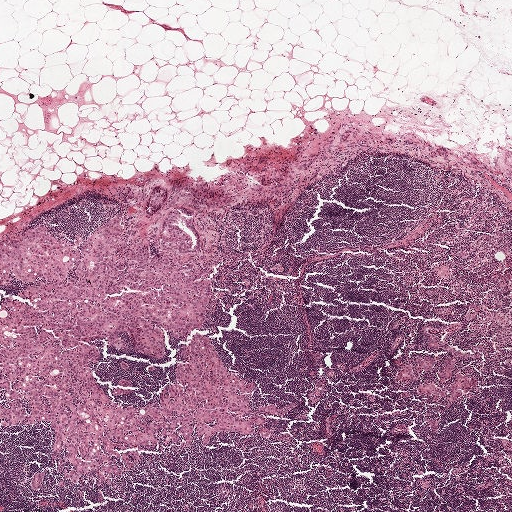
Lymph node section stained with H&E, from a whole-slide image of a breast-cancer sentinel node. Magnification about 2.5×, about 2.0 mm across the frame.
Metastatic tumour is annotated in this field.
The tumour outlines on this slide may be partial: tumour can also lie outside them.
Boundaries of eight metastatic tumour regions, simplified and listed clockwise, largest first: region 1: (189, 207), (202, 244), (173, 254), (212, 280), (205, 316), (181, 339), (161, 326), (158, 357), (128, 331), (124, 347), (98, 339), (94, 378), (122, 407), (161, 400), (203, 332), (255, 381), (242, 416), (267, 423), (204, 444), (195, 428), (190, 447), (159, 430), (111, 485), (90, 472), (59, 486), (49, 421), (0, 427), (0, 312), (11, 301), (31, 303), (22, 280), (0, 286), (3, 246), (38, 225), (81, 245), (117, 214), (111, 258), (145, 242), (153, 257), (167, 213); region 2: (465, 374), (474, 377), (476, 384), (474, 388), (465, 387), (464, 389), (467, 390), (469, 393), (452, 401), (449, 399), (450, 390), (457, 375); region 3: (450, 355), (453, 357), (454, 369), (449, 380), (440, 382), (437, 379), (437, 374), (445, 358); region 4: (433, 384), (446, 391), (448, 394), (448, 396), (446, 398), (440, 398), (436, 400), (434, 398), (436, 393), (430, 396), (422, 394), (418, 391), (418, 385); region 5: (160, 189), (163, 189), (165, 192), (165, 201), (161, 207), (148, 215), (146, 210), (154, 193); region 6: (409, 362), (412, 363), (415, 371), (415, 380), (405, 380), (395, 383), (393, 382), (394, 376), (403, 368), (405, 365); region 7: (430, 355), (434, 358), (433, 371), (425, 372), (420, 369), (415, 361), (415, 356), (424, 357); region 8: (39, 472), (43, 474), (42, 484), (38, 489), (33, 489), (30, 484), (34, 474).
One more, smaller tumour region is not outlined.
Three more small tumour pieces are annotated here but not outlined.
About 15% of the image area is annotated as tumour.